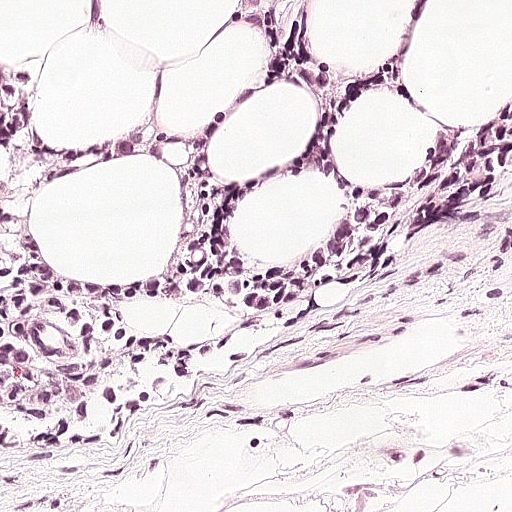
A 0.25-mm field of an H&E-stained sentinel lymph node from a breast-cancer patient (whole-slide image), shown at about 20×.
Metastatic tumour is annotated in this field.
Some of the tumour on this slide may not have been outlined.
Outlines of three tumour regions, largest first (closed clockwise paths, crop pixels): region 1: (240, 0), (318, 0), (311, 62), (386, 78), (338, 132), (349, 184), (403, 182), (449, 128), (511, 112), (510, 198), (340, 252), (106, 408), (4, 448), (0, 187), (15, 172), (0, 60), (36, 78), (43, 142), (164, 138), (162, 163), (106, 158), (38, 205), (38, 268), (86, 289), (178, 268), (180, 166), (204, 137), (238, 181), (244, 256), (299, 264), (346, 226), (348, 195), (302, 176), (322, 98), (269, 95), (270, 50), (233, 26); region 2: (91, 0), (112, 0), (108, 25), (102, 25); region 3: (417, 0), (428, 0), (419, 14), (419, 16), (418, 16), (417, 20), (417, 24), (416, 16), (416, 5).
Region 1 encloses a non-tumour hole of about 5% of its area.
About 25% of the image area is annotated as tumour.